Image:
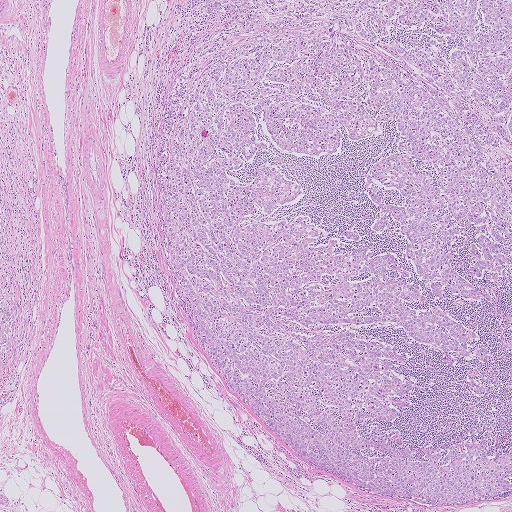
This is a crop of a whole-slide image: an H&E-stained breast-cancer sentinel lymph node section at roughly 2.5× magnification (the crop spans about 2.0 mm).
Question:
Which parts of this field are metastatic tumour?
Answer:
Boundaries of four metastatic tumour regions, simplified and listed clockwise, largest first: region 1: (190, 0), (511, 0), (511, 324), (486, 310), (468, 318), (491, 355), (456, 366), (400, 325), (382, 332), (423, 383), (401, 416), (407, 434), (423, 445), (463, 437), (511, 447), (511, 486), (497, 497), (429, 506), (346, 485), (248, 409), (198, 341), (161, 247), (147, 163); region 2: (0, 234), (8, 249), (10, 278), (11, 322), (6, 345), (0, 355); region 3: (34, 0), (53, 0), (47, 38); region 4: (473, 382), (482, 385), (485, 388), (485, 393), (480, 394), (471, 391), (469, 385).
The annotated tumour makes up about 55% of the crop.